Question: 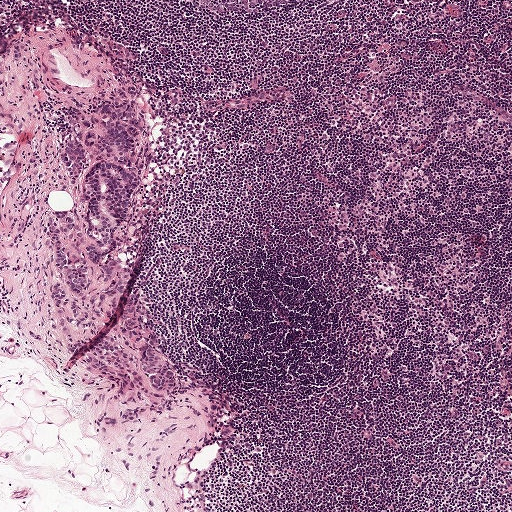
A 1-mm field of an H&E-stained sentinel lymph node from a breast-cancer patient (whole-slide image), shown at about 5×.
What fraction of the image area is metastatic tumour?

Choices:
 (A) about 50% or more
 (B) about 10% to 20%
 (C) none: no tumour is outlined
 (D) about 5% or less
 (E) about 25% to 45%

Answer: (B) about 10% to 20%
About 10% of the field is tumour.
Metastatic tumour outline, simplified to 24 points and listed clockwise in crop pixels (x, y): (128, 93), (147, 94), (146, 160), (117, 240), (116, 273), (178, 375), (170, 394), (141, 380), (138, 396), (129, 394), (49, 334), (53, 311), (76, 311), (87, 301), (83, 301), (71, 310), (47, 300), (55, 268), (44, 230), (68, 207), (84, 205), (80, 184), (54, 163), (55, 146).